H&E-stained section of a sentinel lymph node (breast cancer), from a whole-slide image, viewed at about 20×: the field is about 0.23 mm across.
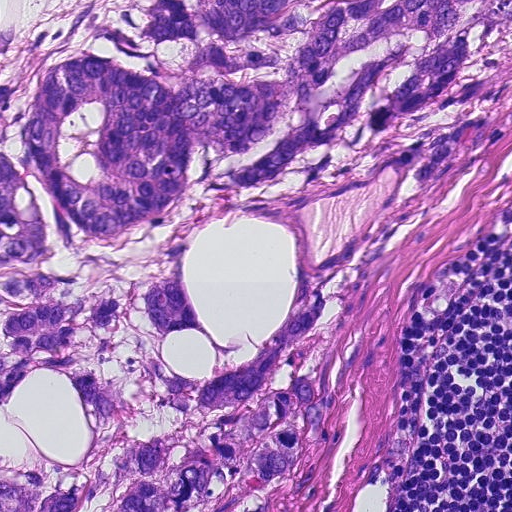
Metastatic tumour is annotated in this field.
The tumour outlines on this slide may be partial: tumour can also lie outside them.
Tumour region outline (a closed clockwise path, crop pixels): (36, 0), (511, 0), (511, 190), (408, 308), (393, 354), (392, 424), (348, 504), (0, 511), (0, 47).
The annotated tumour makes up about 85% of the crop.